Question: 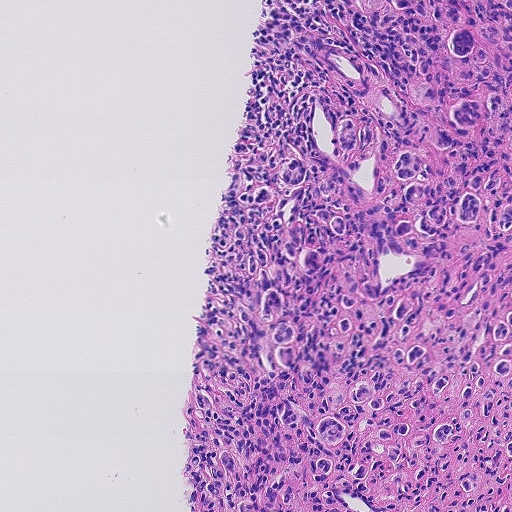
Lymph node section stained with H&E, from a whole-slide image of a breast-cancer sentinel node. Magnification about 10×, about 0.46 mm across the frame.
What fraction of the image area is metastatic tumour?

Choices:
 (A) about 5% or less
 (B) about 50% or more
 (C) about 10% to 20%
 (D) none: no tumour is outlined
 (E) about 25% to 45%

Answer: (B) about 50% or more
About 60% of the field is tumour.
Tumour region outline (a closed clockwise path, crop pixels): (511, 0), (511, 511), (197, 511), (182, 448), (205, 242), (247, 97), (261, 5).